A 2.0-mm field of an H&E-stained sentinel lymph node from a breast-cancer patient (whole-slide image), shown at about 2.5×.
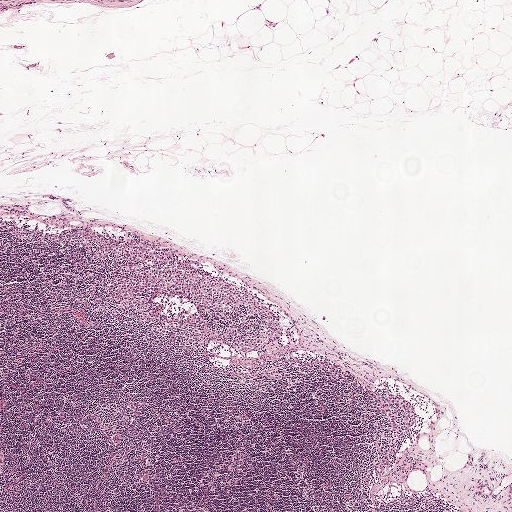
Metastatic tumour outline, simplified to 17 points and listed clockwise in crop pixels (x, y): (0, 210), (55, 228), (129, 235), (173, 257), (250, 282), (278, 316), (285, 345), (273, 354), (245, 354), (160, 340), (45, 297), (34, 285), (32, 271), (72, 268), (69, 262), (45, 249), (2, 245).
About 10% of the image area is annotated as tumour.